Image:
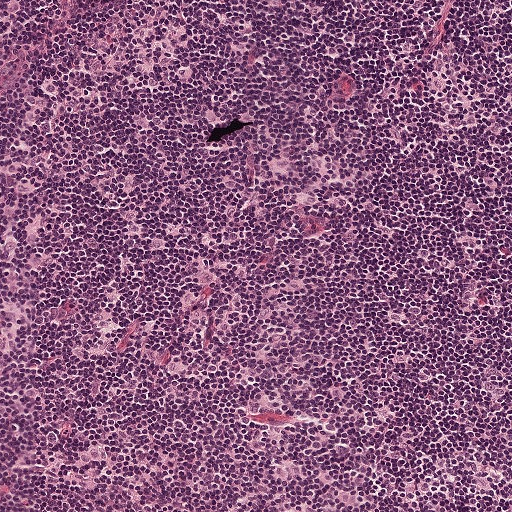
This is a crop of a whole-slide image: an H&E-stained breast-cancer sentinel lymph node section at roughly 10× magnification (the crop spans about 0.5 mm).
Question:
Is there metastatic carcinoma in this field?
Answer:
No. No metastatic tumour is outlined in this field.